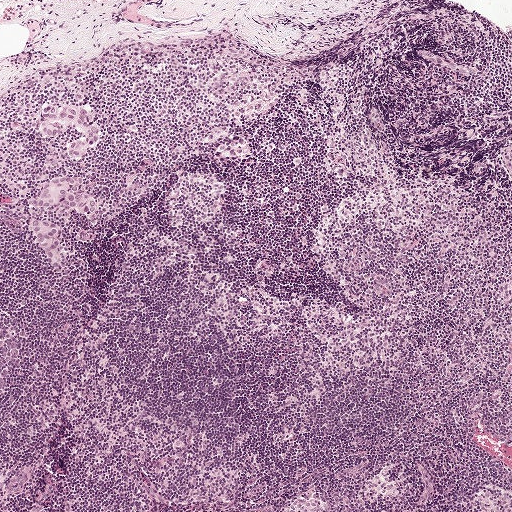
A 1-mm field of an H&E-stained sentinel lymph node from a breast-cancer patient (whole-slide image), shown at about 5×.
Question: Does this lymph node field contain metastatic tumour?
Answer: Yes.
Six metastatic tumour regions, each outlined as a closed clockwise path in crop pixels (x, y), largest first: region 1: (44, 102), (78, 104), (90, 109), (101, 130), (98, 144), (74, 158), (70, 157), (65, 151), (70, 142), (80, 135), (79, 130), (67, 124), (53, 139), (44, 138), (39, 134), (36, 127), (39, 119), (38, 110); region 2: (72, 176), (82, 177), (83, 192), (92, 195), (96, 201), (94, 212), (88, 215), (82, 215), (60, 204), (50, 209), (40, 208), (38, 198), (41, 190), (56, 178); region 3: (28, 217), (52, 222), (60, 227), (60, 261), (58, 268), (50, 266), (31, 228), (23, 222); region 4: (229, 74), (244, 74), (247, 76), (247, 81), (241, 87), (230, 94), (221, 94), (212, 93), (209, 88), (212, 82); region 5: (238, 136), (242, 136), (246, 140), (246, 153), (238, 156), (227, 156), (219, 152), (217, 147), (220, 143), (232, 143); region 6: (224, 47), (236, 47), (252, 52), (257, 60), (257, 62), (253, 64), (246, 62), (239, 58), (232, 57), (223, 50).
The annotated tumour makes up under 5% of the crop.